H&E-stained section of a sentinel lymph node (breast cancer), from a whole-slide image, viewed at about 5×: the field is about 0.93 mm across.
Image:
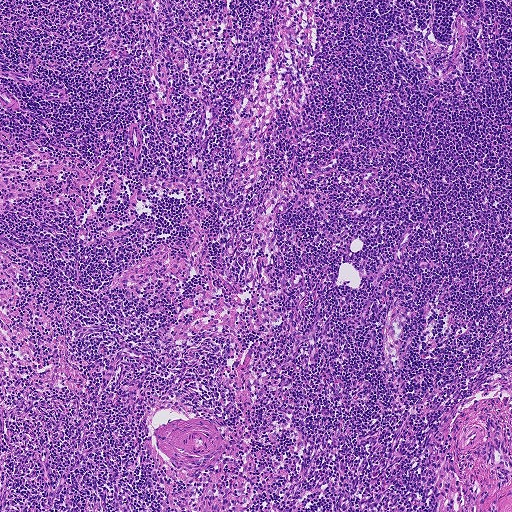
Question:
Does this lymph node field contain metastatic tumour?
Answer:
No: no metastatic tumour is outlined anywhere in this field.